This is a crop of a whole-slide image: an H&E-stained breast-cancer sentinel lymph node section at roughly 10× magnification (the crop spans about 0.5 mm).
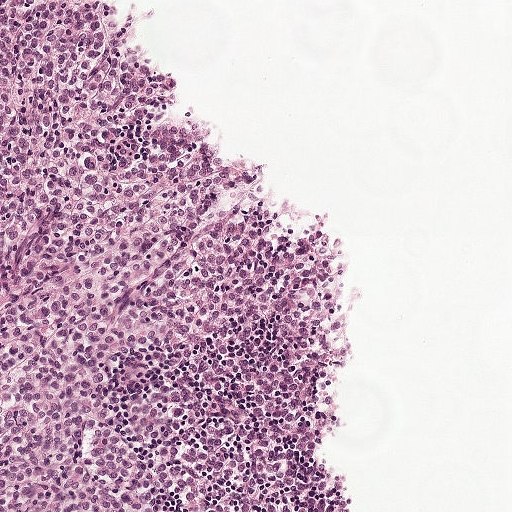
Question: Is there metastatic carcinoma in this field?
Answer: Yes.
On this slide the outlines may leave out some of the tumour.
The outlined metastatic tumour's edge, as a closed clockwise path of 9 points: (0, 0), (52, 0), (124, 66), (206, 118), (270, 194), (338, 314), (348, 432), (374, 511), (0, 511).
About 55% of the image area is annotated as tumour.